H&E-stained section of a sentinel lymph node (breast cancer), from a whole-slide image, viewed at about 2.5×: the field is about 2.0 mm across.
Image:
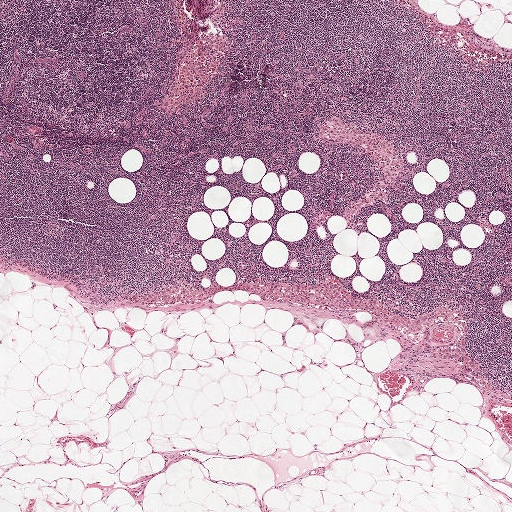
Question:
Does this lymph node field contain metastatic tumour?
Answer:
No, this field holds no outlined metastasis.